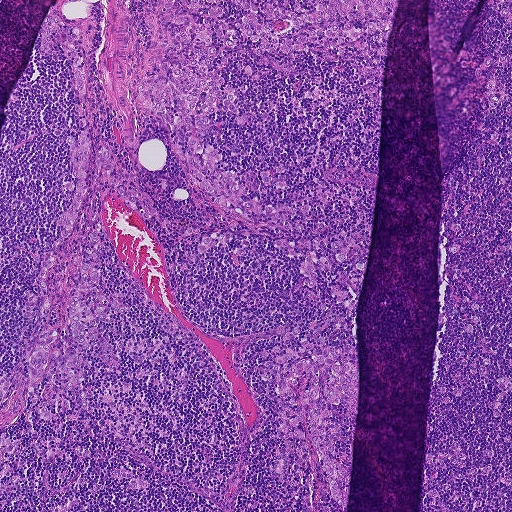
This is a crop of a whole-slide image: an H&E-stained breast-cancer sentinel lymph node section at roughly 5× magnification (the crop spans about 0.93 mm).
Metastatic tumour is annotated in this field.
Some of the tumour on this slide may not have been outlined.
Outlines of two tumour regions, largest first (closed clockwise paths, crop pixels): region 1: (398, 0), (379, 107), (350, 66), (299, 52), (214, 135), (234, 171), (294, 186), (254, 194), (371, 246), (347, 511), (161, 511), (137, 489), (0, 511), (0, 378), (74, 192), (72, 66), (37, 46), (52, 4), (82, 19), (99, 128), (156, 209), (210, 203), (132, 86), (145, 1); region 2: (448, 0), (511, 0), (511, 511), (418, 511), (441, 180), (463, 157), (486, 90), (479, 25).
Region 1 encloses a non-tumour hole of about 10% of its area.
The annotated tumour makes up about 60% of the crop.